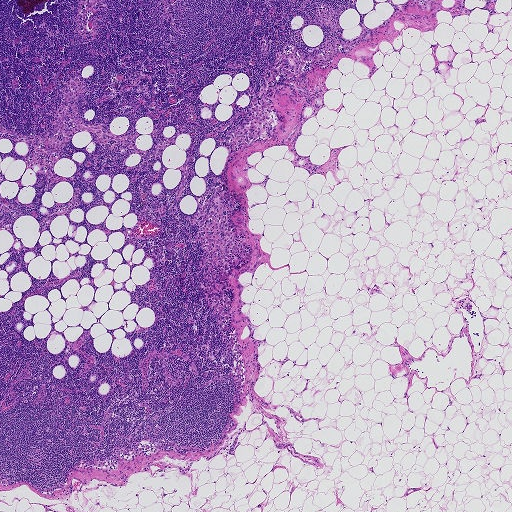
H&E-stained section of a sentinel lymph node (breast cancer), from a whole-slide image, viewed at about 2.5×: the field is about 1.9 mm across.